H&E-stained section of a sentinel lymph node (breast cancer), from a whole-slide image, viewed at about 2.5×: the field is about 1.9 mm across.
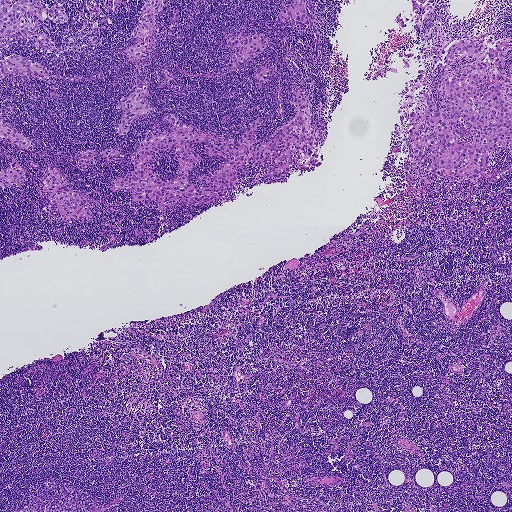
Question: Show where the tumour is in this image.
Answer: The eight largest tumour regions' boundaries, simplified and listed clockwise, largest first: region 1: (295, 85), (308, 104), (303, 111), (306, 131), (314, 131), (313, 151), (323, 160), (315, 158), (321, 163), (315, 167), (307, 157), (296, 160), (280, 182), (267, 181), (271, 162), (252, 166), (250, 157), (236, 169), (236, 190), (226, 191), (226, 200), (162, 211), (155, 201), (132, 200), (132, 191), (112, 183), (134, 171), (131, 153), (141, 142), (172, 131), (173, 124), (162, 120), (170, 114), (233, 139), (233, 148), (251, 122), (262, 118), (253, 150), (299, 111), (290, 99); region 2: (464, 34), (483, 40), (490, 34), (494, 42), (511, 37), (503, 70), (510, 80), (511, 144), (488, 154), (486, 170), (474, 182), (460, 173), (454, 176), (460, 182), (446, 178), (432, 164), (435, 148), (426, 148), (422, 157), (410, 154), (408, 116), (411, 111), (418, 115), (422, 110), (425, 97), (420, 90), (431, 94), (436, 110), (449, 112), (437, 91), (442, 74), (441, 52), (448, 41), (466, 38); region 3: (0, 0), (41, 0), (48, 4), (47, 8), (53, 4), (51, 0), (62, 3), (68, 13), (66, 23), (55, 23), (47, 19), (51, 28), (34, 16), (39, 28), (37, 34), (43, 33), (52, 39), (57, 46), (55, 51), (39, 50), (32, 38), (26, 38), (18, 39), (0, 48); region 4: (49, 166), (58, 168), (67, 176), (66, 185), (84, 191), (93, 201), (93, 207), (91, 212), (93, 217), (90, 222), (76, 220), (69, 222), (63, 220), (50, 203), (48, 197), (49, 192), (44, 192), (39, 183), (41, 175), (44, 176); region 5: (148, 0), (177, 0), (167, 3), (164, 11), (159, 18), (160, 29), (157, 35), (158, 42), (150, 61), (149, 64), (139, 66), (130, 62), (123, 50), (133, 44), (137, 38), (131, 38), (129, 34), (138, 24), (136, 19), (139, 16), (136, 14); region 6: (230, 25), (232, 26), (234, 32), (239, 31), (244, 36), (247, 34), (257, 33), (268, 36), (269, 38), (268, 45), (262, 52), (235, 72), (227, 71), (226, 66), (233, 52), (230, 50), (231, 48), (227, 47), (226, 42), (229, 38), (228, 27); region 7: (142, 85), (148, 87), (150, 92), (146, 103), (155, 110), (134, 120), (123, 135), (116, 132), (114, 126), (127, 110), (118, 111), (115, 108), (120, 98), (129, 96), (136, 86); region 8: (292, 0), (311, 0), (313, 15), (318, 21), (312, 19), (318, 36), (318, 46), (312, 38), (308, 22), (306, 28), (300, 31), (290, 18), (285, 23), (280, 20), (278, 15), (285, 5), (290, 3).
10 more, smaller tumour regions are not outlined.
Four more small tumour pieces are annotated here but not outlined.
The annotated tumour makes up about 15% of the crop.